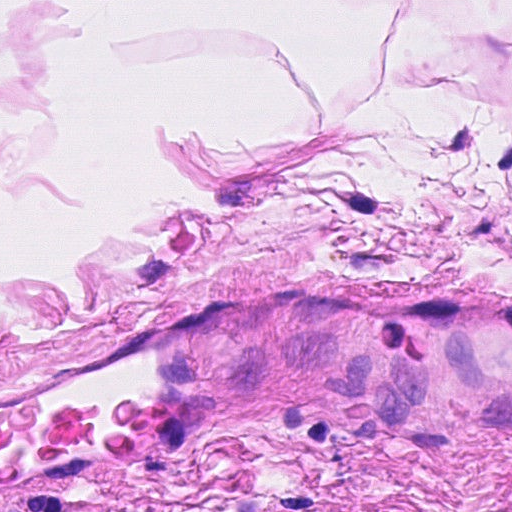
A 0.12-mm field of an H&E-stained sentinel lymph node from a breast-cancer patient (whole-slide image), shown at about 40×.
One metastatic tumour region; its boundary, reduced to 12 corners and listed clockwise: (245, 295), (307, 296), (367, 314), (433, 315), (511, 330), (511, 435), (486, 426), (426, 439), (306, 413), (245, 419), (179, 407), (156, 350).
The annotated tumour makes up about 15% of the crop.